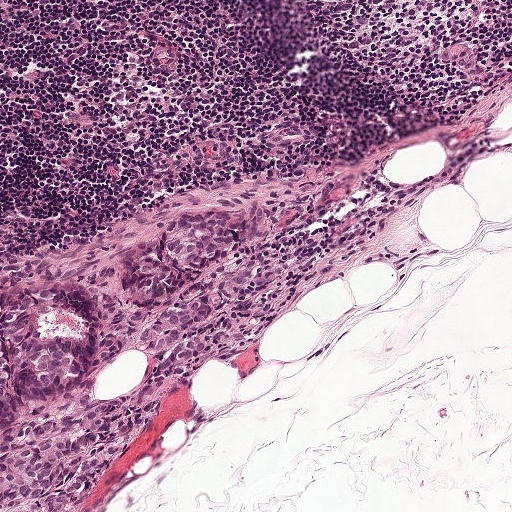
A 0.5-mm field of an H&E-stained sentinel lymph node from a breast-cancer patient (whole-slide image), shown at about 10×.
Tumour region outline (a closed clockwise path, crop pixels): (183, 214), (242, 218), (255, 258), (245, 284), (204, 318), (202, 350), (190, 362), (169, 364), (140, 338), (90, 380), (88, 394), (110, 406), (150, 382), (158, 393), (128, 447), (69, 508), (0, 511), (0, 269), (56, 272), (95, 306), (101, 330), (130, 304), (126, 254).
About 15% of this field is tumour.